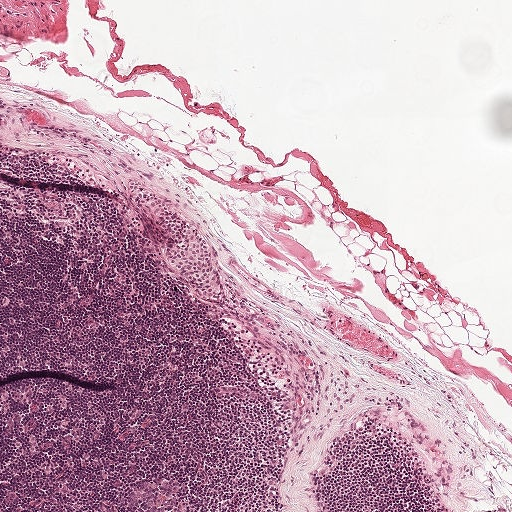
A 1-mm field of an H&E-stained sentinel lymph node from a breast-cancer patient (whole-slide image), shown at about 5×.
Tumour region outline (a closed clockwise path, crop pixels): (134, 181), (144, 185), (162, 198), (208, 242), (218, 271), (223, 280), (226, 304), (224, 310), (212, 310), (200, 304), (181, 275), (171, 268), (159, 226), (148, 213), (139, 209), (128, 185).
Tumour covers under 5% of the frame.